This is a crop of a whole-slide image: an H&E-stained breast-cancer sentinel lymph node section at roughly 20× magnification (the crop spans about 0.25 mm).
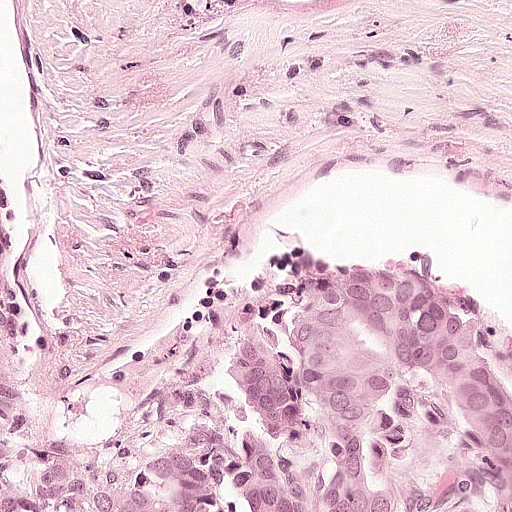
Metastatic tumour outline, simplified to 15 points and listed clockwise in crop pixels (x, y): (0, 158), (20, 262), (10, 390), (36, 432), (70, 454), (110, 458), (166, 430), (241, 362), (262, 317), (344, 272), (374, 268), (474, 308), (511, 367), (511, 511), (0, 511).
Tumour covers about 30% of the frame.